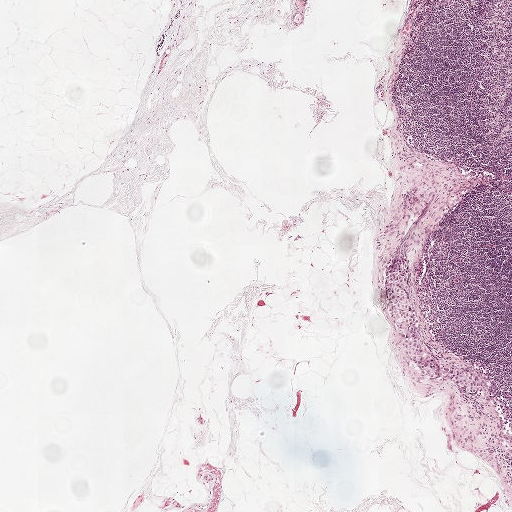
H&E-stained section of a sentinel lymph node (breast cancer), from a whole-slide image, viewed at about 2.5×: the field is about 2.0 mm across.
Tumour region outline (a closed clockwise path, crop pixels): (395, 258), (409, 260), (407, 265), (412, 274), (414, 313), (431, 351), (441, 364), (467, 371), (482, 382), (484, 391), (479, 398), (471, 398), (459, 386), (440, 382), (412, 370), (405, 363), (400, 337), (388, 321), (385, 298), (386, 272).
Under 5% of this field is tumour.